Lymph node section stained with H&E, from a whole-slide image of a breast-cancer sentinel node. Magnification about 2.5×, about 2.0 mm across the frame.
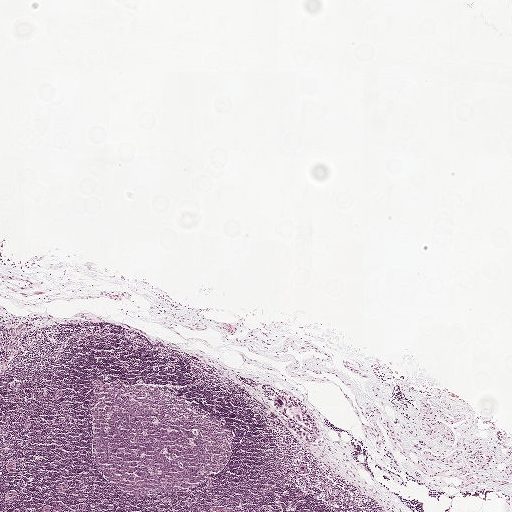
Metastatic tumour outline, simplified to 12 points and listed clockwise in crop pixels (x, y): (277, 394), (297, 400), (316, 419), (320, 434), (319, 442), (315, 444), (304, 442), (297, 436), (290, 429), (285, 418), (280, 414), (273, 402).
Tumour covers under 5% of the frame.